Question: 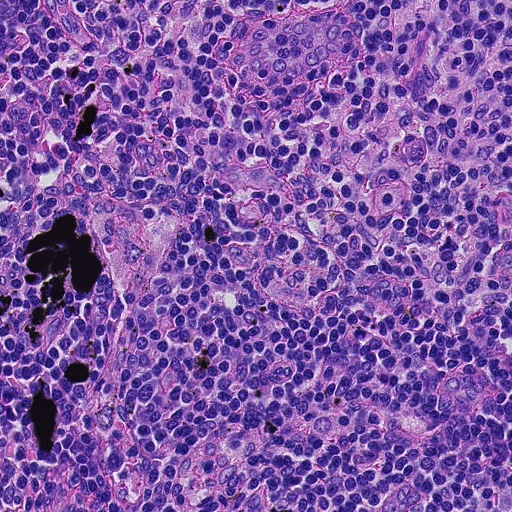
At roughly what magnification is this field shown?

Choices:
 (A) about 5×
 (B) about 20×
 (C) about 10×
 (D) about 40×
 (E) about 2.5×

Answer: (B) about 20×
A 0.23-mm field of an H&E-stained sentinel lymph node from a breast-cancer patient (whole-slide image), shown at about 20×.